Lymph node section stained with H&E, from a whole-slide image of a breast-cancer sentinel node. Magnification about 40×, about 0.12 mm across the frame.
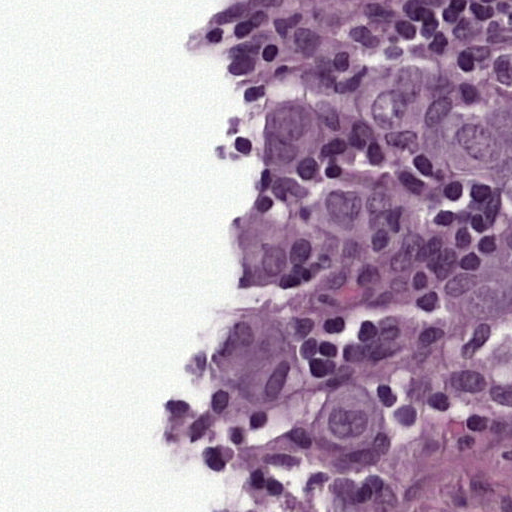
Outlines of two tumour regions, largest first (closed clockwise paths, crop pixels): region 1: (279, 95), (306, 100), (322, 129), (311, 158), (264, 176), (258, 211), (361, 168), (400, 228), (358, 251), (278, 278), (230, 281), (225, 223), (245, 186), (261, 129); region 2: (364, 54), (419, 56), (465, 82), (504, 116), (511, 124), (511, 195), (482, 179), (430, 173), (383, 150), (362, 102).
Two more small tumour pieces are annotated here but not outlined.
Tumour covers about 15% of the frame.